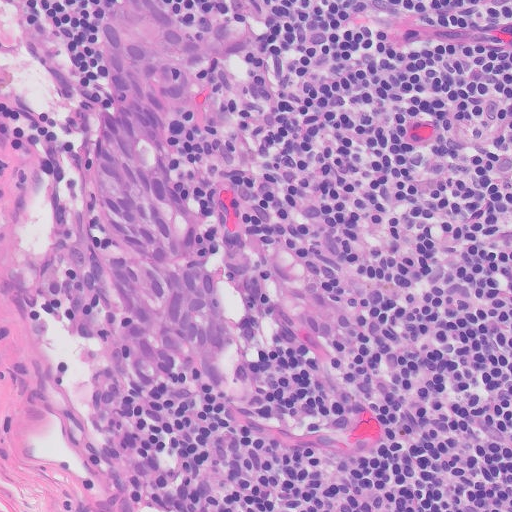
H&E-stained section of a sentinel lymph node (breast cancer), from a whole-slide image, viewed at about 20×: the field is about 0.26 mm across.
Tumour region outline (a closed clockwise path, crop pixels): (113, 0), (168, 0), (212, 48), (214, 82), (184, 138), (232, 324), (210, 382), (178, 391), (118, 372), (80, 282), (82, 185).
The annotated tumour makes up about 15% of the crop.